Question: 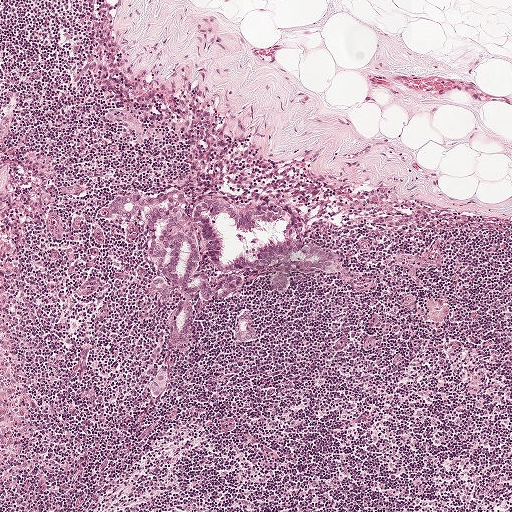
A 1-mm field of an H&E-stained sentinel lymph node from a breast-cancer patient (whole-slide image), shown at about 5×.
Estimate the proportion of this field that is metastatic tumour.

Choices:
 (A) about 25% to 45%
 (B) about 10% to 20%
 (C) none: no tumour is outlined
 (D) about 5% or less
 (E) about 50% or more

Answer: (D) about 5% or less
About 5% of the field is tumour.
Outlines of three tumour regions, largest first (closed clockwise paths, crop pixels): region 1: (174, 190), (199, 202), (222, 197), (246, 212), (263, 200), (293, 202), (307, 216), (307, 241), (336, 251), (340, 270), (299, 272), (280, 296), (267, 271), (230, 301), (197, 300), (187, 347), (174, 346), (171, 307), (148, 287), (154, 267), (143, 229), (113, 217), (108, 202), (121, 193); region 2: (248, 309), (250, 311), (257, 335), (254, 340), (242, 341), (232, 338), (233, 326), (240, 311); region 3: (159, 369), (168, 370), (170, 379), (165, 392), (156, 399), (150, 398), (148, 390), (155, 372).